Image:
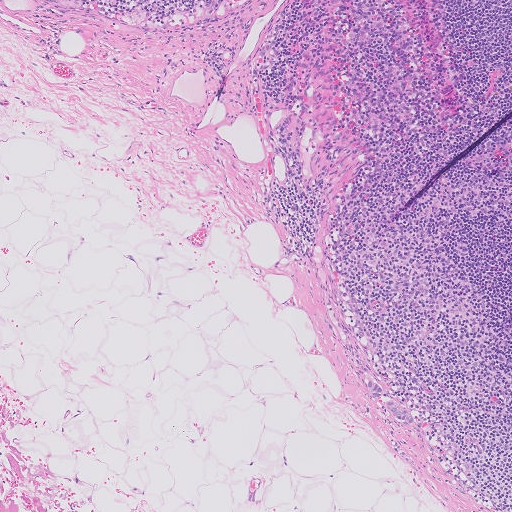
H&E-stained section of a sentinel lymph node (breast cancer), from a whole-slide image, viewed at about 5×: the field is about 1.0 mm across.
Question:
Describe where the metastatic carcinoma lies in this crop.
Answer:
Outlines of two tumour regions, largest first (closed clockwise paths, crop pixels): region 1: (385, 400), (392, 400), (396, 402), (412, 417), (413, 420), (412, 424), (406, 426), (397, 419), (384, 406), (382, 403); region 2: (370, 378), (374, 382), (381, 386), (382, 389), (382, 393), (382, 396), (378, 397), (375, 397), (370, 393), (366, 386), (365, 383), (366, 379).
Under 5% of the image area is annotated as tumour.

Image:
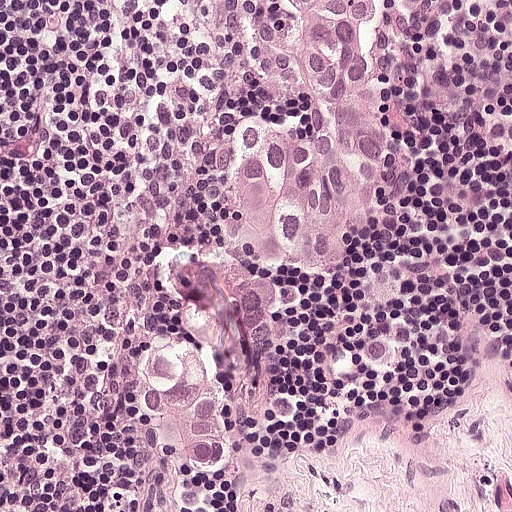
A 0.25-mm field of an H&E-stained sentinel lymph node from a breast-cancer patient (whole-slide image), shown at about 20×.
Question:
Describe where the metastatic carcinoma lies in this crop.
Answer:
Metastatic tumour outline, simplified to 21 points and listed clockwise in crop pixels (x, y): (268, 0), (380, 0), (364, 38), (381, 191), (356, 262), (326, 286), (283, 298), (291, 362), (276, 394), (244, 418), (212, 472), (182, 483), (180, 511), (150, 511), (136, 382), (154, 340), (185, 320), (170, 272), (218, 248), (246, 97), (269, 78).
About 25% of this field is tumour.

Image:
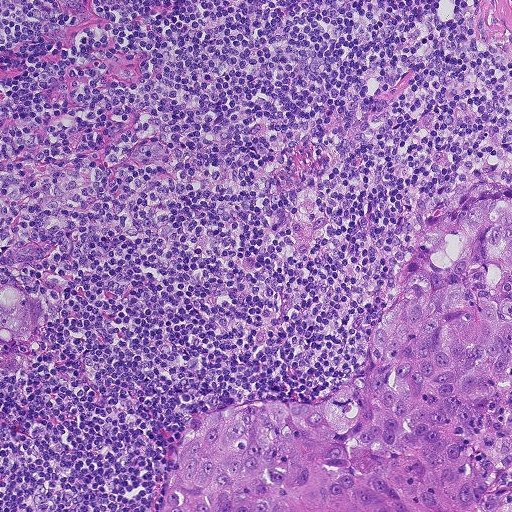
A 0.46-mm field of an H&E-stained sentinel lymph node from a breast-cancer patient (whole-slide image), shown at about 10×.
Question:
Describe where the metastatic carcinoma lies in this crop.
Answer:
Two metastatic tumour regions, each outlined as a closed clockwise path in crop pixels (x, y), largest first: region 1: (477, 190), (510, 192), (511, 511), (159, 511), (191, 423), (240, 402), (323, 401), (338, 391), (432, 220); region 2: (6, 284), (22, 287), (36, 299), (41, 316), (38, 332), (24, 344), (7, 344), (0, 342), (0, 285).
The annotated tumour makes up about 25% of the crop.

Image:
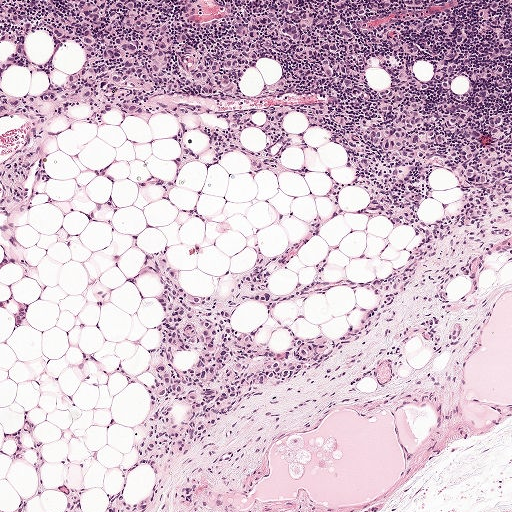
H&E-stained section of a sentinel lymph node (breast cancer), from a whole-slide image, viewed at about 5×: the field is about 1 mm across.
Question:
Describe where the metastatic carcinoma lies in this crop.
Answer:
Two metastatic tumour regions, each outlined as a closed clockwise path in crop pixels (x, y), largest first: region 1: (0, 0), (181, 0), (204, 19), (302, 0), (382, 96), (511, 98), (511, 189), (430, 252), (372, 328), (154, 484), (149, 511), (58, 511), (50, 492), (9, 511), (32, 480), (0, 435), (28, 411), (48, 484), (98, 510), (128, 476), (146, 405), (158, 278), (145, 252), (174, 257), (184, 284), (210, 293), (257, 247), (306, 234), (327, 184), (246, 172), (240, 155), (174, 177), (163, 112), (42, 111), (36, 27), (0, 92); region 2: (8, 295), (28, 300), (28, 305), (24, 321), (16, 326), (12, 323), (11, 314), (16, 304), (10, 302), (4, 308), (0, 308), (0, 299), (4, 299).
About 40% of the image area is annotated as tumour.